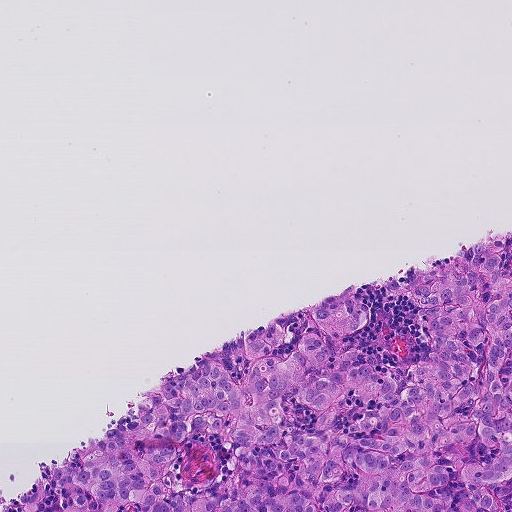
This is a crop of a whole-slide image: an H&E-stained breast-cancer sentinel lymph node section at roughly 10× magnification (the crop spans about 0.46 mm).
Metastatic tumour is annotated in this field.
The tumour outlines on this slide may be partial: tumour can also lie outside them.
Outlines of two tumour regions, largest first (closed clockwise paths, crop pixels): region 1: (506, 232), (511, 511), (58, 511), (69, 450), (191, 361), (210, 357), (238, 384), (244, 330), (280, 322), (275, 358), (290, 355), (318, 332), (320, 298), (358, 296), (366, 328), (334, 350), (401, 386), (405, 363), (425, 358), (425, 328), (381, 278); region 2: (34, 481), (43, 497), (39, 511), (0, 511), (1, 508), (15, 495).
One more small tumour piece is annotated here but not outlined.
About 30% of the image area is annotated as tumour.